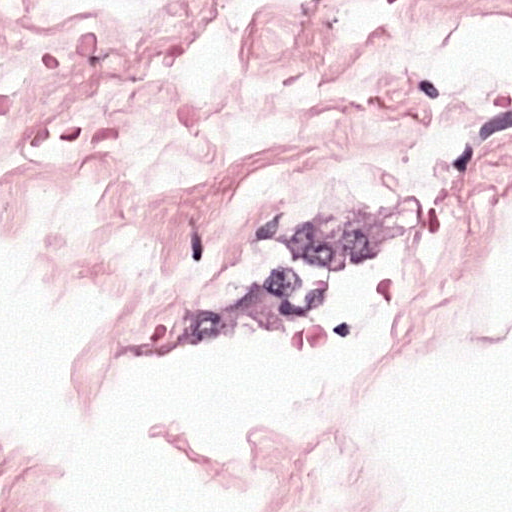
This is a crop of a whole-slide image: an H&E-stained breast-cancer sentinel lymph node section at roughly 40× magnification (the crop spans about 0.12 mm).
One metastatic tumour region; its boundary, reduced to 7 corners and listed clockwise: (331, 203), (423, 220), (372, 288), (244, 341), (133, 361), (136, 327), (228, 260).
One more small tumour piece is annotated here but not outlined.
Tumour covers about 10% of the frame.